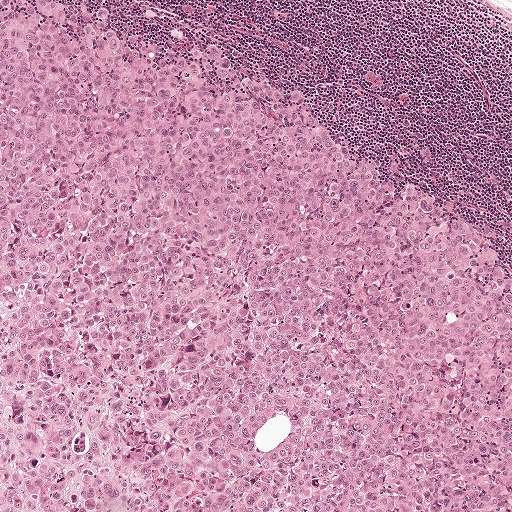
Lymph node section stained with H&E, from a whole-slide image of a breast-cancer sentinel node. Magnification about 5×, about 1 mm across the frame.
Tumour region outline (a closed clockwise path, crop pixels): (0, 0), (62, 0), (171, 49), (266, 71), (400, 186), (472, 224), (511, 278), (511, 511), (0, 511).
About 80% of this field is tumour.